Image:
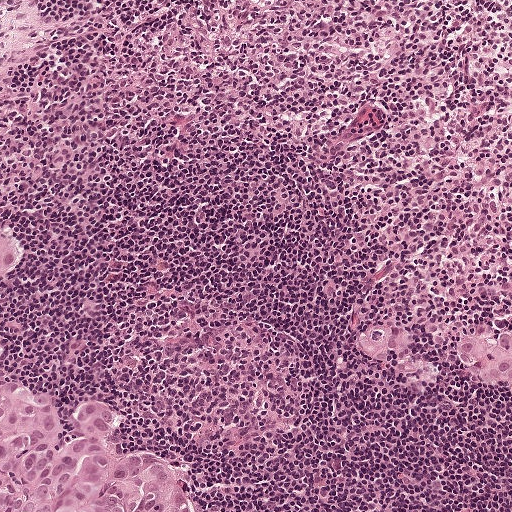
A 0.5-mm field of an H&E-stained sentinel lymph node from a breast-cancer patient (whole-slide image), shown at about 10×.
Question:
Where is the metastatic tumour in this field? Give each region's outline as (x, y) pixel points.
Answer:
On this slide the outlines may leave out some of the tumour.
Outlines of four tumour regions, largest first (closed clockwise paths, crop pixels): region 1: (0, 380), (39, 387), (52, 398), (62, 414), (58, 448), (86, 435), (75, 419), (74, 403), (84, 396), (106, 397), (119, 408), (116, 434), (124, 447), (156, 458), (206, 511), (0, 511); region 2: (511, 329), (511, 399), (500, 388), (476, 380), (469, 371), (459, 365), (457, 361), (458, 345), (462, 341), (478, 334), (496, 332); region 3: (392, 320), (412, 332), (412, 351), (402, 362), (389, 363), (381, 359), (360, 354), (358, 351), (357, 343), (362, 334), (368, 333), (373, 338), (382, 338), (386, 334), (386, 330), (380, 326), (382, 322); region 4: (8, 231), (27, 241), (27, 263), (26, 269), (17, 278), (1, 287), (0, 236).
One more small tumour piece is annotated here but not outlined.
The annotated tumour makes up about 10% of the crop.